A 1.9-mm field of an H&E-stained sentinel lymph node from a breast-cancer patient (whole-slide image), shown at about 2.5×.
Question: 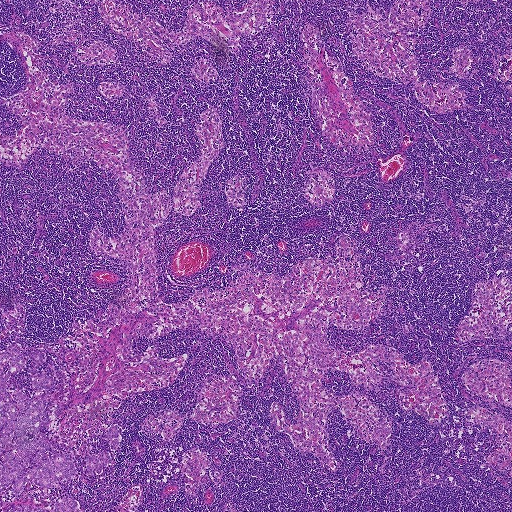
Roughly what share of this field is metastatic tumour?

Choices:
 (A) about 10% to 20%
 (B) about 50% or more
 (C) none: no tumour is outlined
 (D) about 5% or less
 (E) about 25% to 45%

Answer: (D) about 5% or less
About 5% of the field is tumour.
Tumour region outline (a closed clockwise path, crop pixels): (14, 342), (26, 354), (39, 350), (45, 355), (43, 363), (28, 358), (19, 372), (10, 374), (6, 382), (10, 390), (33, 394), (28, 367), (50, 369), (55, 376), (55, 392), (46, 407), (51, 445), (46, 458), (67, 452), (75, 467), (85, 467), (87, 455), (108, 450), (102, 437), (106, 429), (122, 425), (113, 462), (101, 474), (76, 470), (68, 486), (48, 489), (56, 498), (73, 496), (84, 510), (0, 511), (0, 350).